Question: 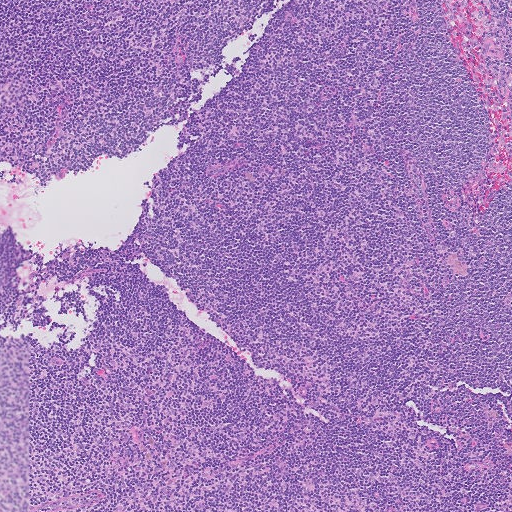
Which magnification is this H&E lymph node field most likely shown at?

Choices:
 (A) about 2.5×
 (B) about 5×
 (C) about 10×
 (D) about 20×
 (E) about 40×

Answer: (B) about 5×
A 1.0-mm field of an H&E-stained sentinel lymph node from a breast-cancer patient (whole-slide image), shown at about 5×.